A 0.93-mm field of an H&E-stained sentinel lymph node from a breast-cancer patient (whole-slide image), shown at about 5×.
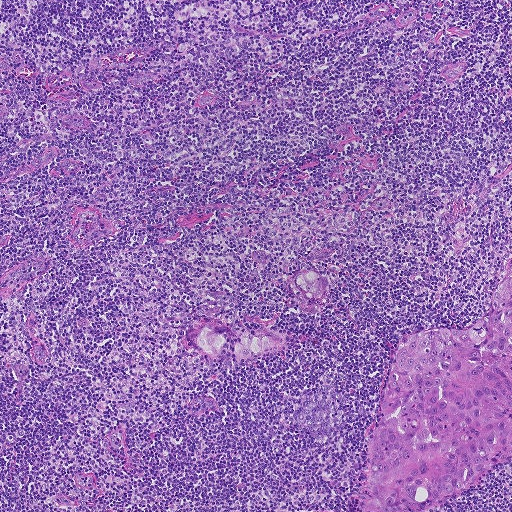
Question: Where is the metastatic tumour in this field? Give each region's outline as (x, y) pixel points.
Answer: Outlines of four tumour regions, largest first (closed clockwise paths, crop pixels): region 1: (511, 261), (511, 461), (420, 511), (366, 511), (371, 434), (402, 339), (426, 328), (476, 323); region 2: (206, 318), (220, 320), (227, 324), (228, 330), (226, 345), (217, 354), (210, 355), (204, 354), (190, 338), (190, 331), (194, 325); region 3: (244, 328), (251, 328), (257, 332), (264, 330), (277, 332), (283, 336), (282, 343), (277, 348), (257, 354), (245, 361), (239, 358), (234, 346); region 4: (309, 269), (318, 271), (325, 277), (327, 285), (326, 294), (318, 299), (310, 299), (302, 296), (292, 282), (294, 274).
About 10% of this field is tumour.